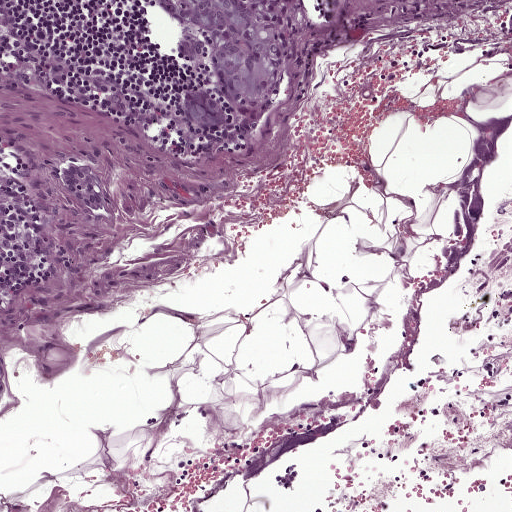
H&E-stained section of a sentinel lymph node (breast cancer), from a whole-slide image, viewed at about 10×: the field is about 0.5 mm across.
Boundaries of three metastatic tumour regions, simplified and listed clockwise, largest first: region 1: (145, 0), (301, 0), (293, 26), (297, 49), (291, 76), (267, 120), (246, 123), (218, 98), (207, 67), (182, 63), (174, 50), (180, 41), (166, 14), (147, 7); region 2: (86, 161), (109, 172), (117, 195), (113, 217), (90, 218), (74, 203), (61, 184), (64, 162); region 3: (196, 88), (210, 95), (223, 112), (221, 126), (204, 127), (186, 121), (182, 108), (183, 94).
About 5% of this field is tumour.